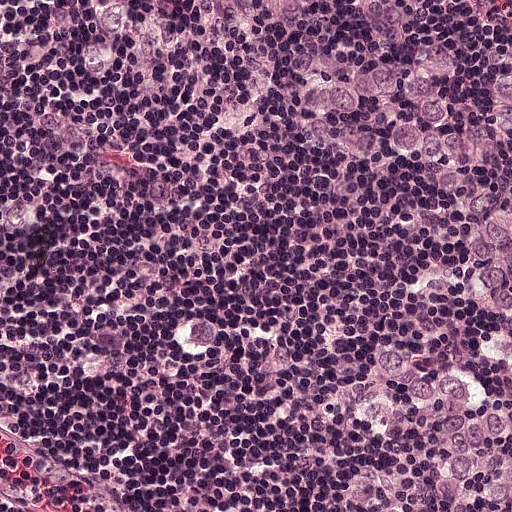
H&E-stained section of a sentinel lymph node (breast cancer), from a whole-slide image, viewed at about 20×: the field is about 0.25 mm across.
This field holds annotated metastatic tumour.
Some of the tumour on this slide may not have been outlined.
The outlined metastatic tumour's edge, as a closed clockwise path of 14 points: (511, 0), (511, 511), (377, 511), (322, 464), (302, 423), (302, 386), (403, 319), (432, 293), (432, 273), (392, 238), (322, 218), (270, 186), (190, 74), (166, 5).
The annotated tumour makes up about 40% of the crop.